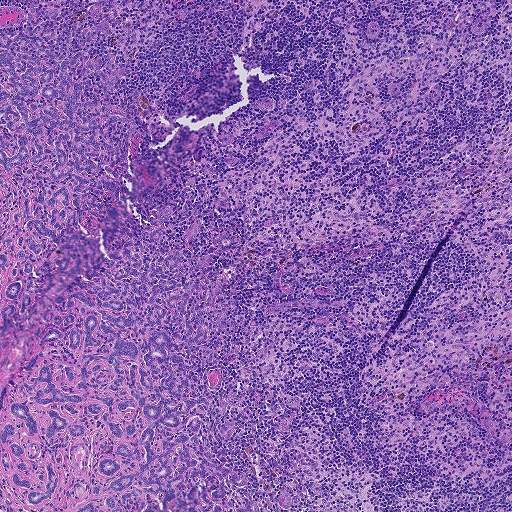
This is a crop of a whole-slide image: an H&E-stained breast-cancer sentinel lymph node section at roughly 5× magnification (the crop spans about 0.93 mm).
Outlines of two tumour regions, largest first (closed clockwise paths, crop pixels): region 1: (4, 5), (58, 6), (21, 31), (131, 72), (107, 97), (82, 81), (141, 136), (100, 217), (105, 227), (107, 249), (158, 214), (144, 192), (174, 213), (166, 249), (195, 219), (240, 238), (233, 253), (192, 244), (228, 304), (196, 392), (243, 394), (228, 438), (212, 417), (205, 443), (249, 472), (231, 505), (299, 498), (276, 511), (46, 511), (3, 470), (0, 386), (59, 294), (108, 258), (102, 228), (71, 226), (42, 295), (0, 329); region 2: (95, 2), (100, 3), (101, 8), (95, 24), (104, 22), (109, 24), (109, 29), (106, 33), (101, 31), (96, 37), (86, 42), (76, 43), (80, 33), (92, 25), (93, 20), (88, 18), (86, 14), (91, 5).
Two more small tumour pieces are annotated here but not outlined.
The annotated tumour makes up about 30% of the crop.